Lymph node section stained with H&E, from a whole-slide image of a breast-cancer sentinel node. Magnification about 2.5×, about 1.9 mm across the frame.
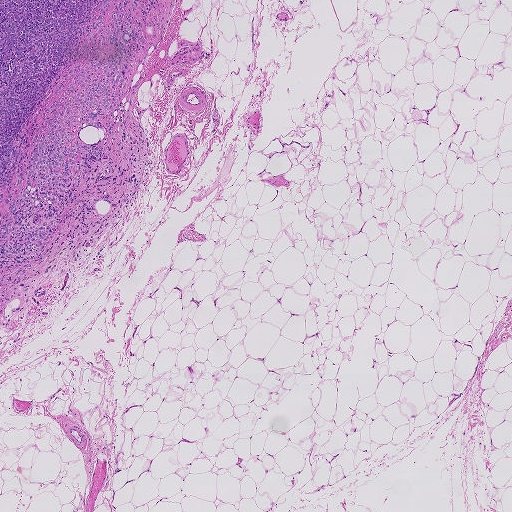
Tumour region outline (a closed clockwise path, crop pixels): (0, 0), (154, 0), (145, 20), (152, 28), (140, 19), (139, 6), (132, 12), (147, 41), (126, 69), (110, 113), (102, 110), (98, 122), (106, 131), (79, 130), (80, 140), (101, 152), (99, 160), (88, 157), (93, 169), (86, 178), (72, 182), (63, 223), (39, 256), (0, 263).
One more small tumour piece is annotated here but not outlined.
Tumour covers about 10% of the frame.